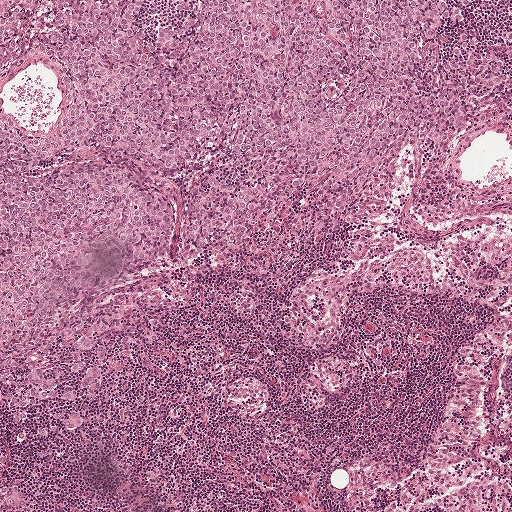
A 1-mm field of an H&E-stained sentinel lymph node from a breast-cancer patient (whole-slide image), shown at about 5×.
Question: Trace the edge of each tumour region in this crop, as (x, y) pixel points.
Answer: Outlines of four tumour regions, largest first (closed clockwise paths, crop pixels): region 1: (0, 0), (144, 0), (152, 44), (194, 0), (469, 0), (415, 58), (468, 31), (508, 80), (449, 146), (390, 146), (337, 234), (309, 184), (194, 266), (218, 152), (116, 157), (170, 239), (80, 301), (101, 383), (1, 408), (0, 110), (65, 114), (44, 54), (0, 82); region 2: (0, 487), (21, 492), (25, 508), (22, 510), (0, 510); region 3: (499, 0), (509, 0), (509, 2), (511, 5), (511, 58), (506, 57), (503, 54), (503, 43), (505, 33), (506, 33), (510, 22), (510, 15), (508, 7); region 4: (2, 456), (2, 458), (5, 460), (7, 463), (7, 465), (3, 476), (0, 479), (0, 457).
The annotated tumour makes up about 45% of the crop.